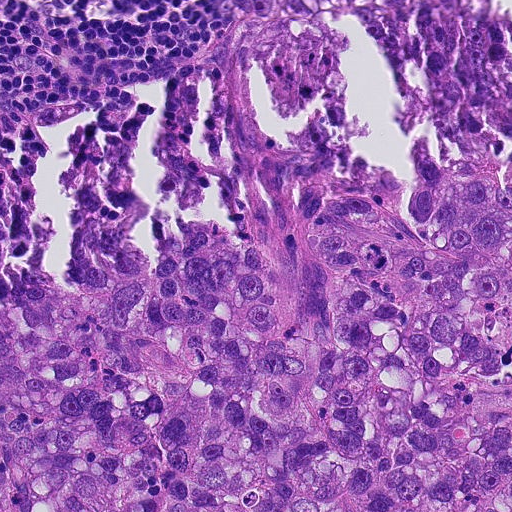
This is a crop of a whole-slide image: an H&E-stained breast-cancer sentinel lymph node section at roughly 20× magnification (the crop spans about 0.23 mm).
Question: Trace the edge of each tumour region in this crop, as (x, y) pixel points.
Answer: Two metastatic tumour regions, each outlined as a closed clockwise path in crop pixels (x, y), largest first: region 1: (511, 134), (511, 511), (0, 511), (0, 304), (126, 250), (190, 250), (252, 224), (278, 244), (332, 202); region 2: (239, 0), (415, 0), (397, 6), (332, 14), (237, 45), (209, 61), (202, 61).
The annotated tumour makes up about 60% of the crop.